Question: 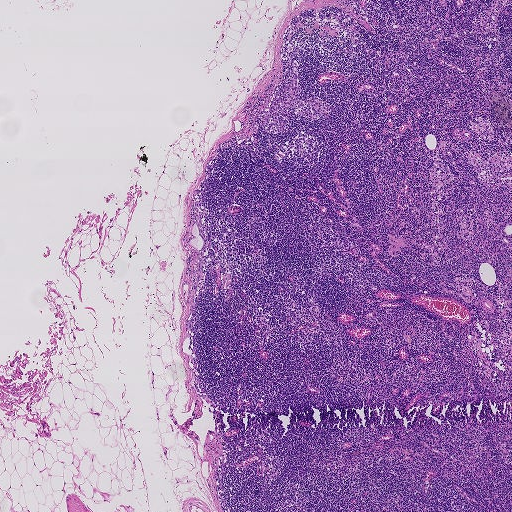
A 1.9-mm field of an H&E-stained sentinel lymph node from a breast-cancer patient (whole-slide image), shown at about 2.5×.
Roughly what share of this field is metastatic tumour?

Choices:
 (A) none: no tumour is outlined
 (B) about 10% to 20%
 (C) about 25% to 45%
 (D) about 5% or less
 (E) about 50% or more

Answer: (D) about 5% or less
Under 5% of the field is tumour.
One metastatic tumour region; its boundary, reduced to 38 corners and listed clockwise: (294, 59), (298, 65), (297, 71), (301, 90), (299, 98), (302, 101), (310, 96), (317, 96), (330, 103), (331, 110), (326, 113), (325, 116), (322, 114), (313, 121), (301, 115), (300, 120), (295, 120), (296, 115), (292, 113), (289, 116), (291, 122), (284, 133), (279, 132), (266, 132), (262, 127), (262, 118), (268, 113), (270, 102), (274, 96), (272, 93), (275, 93), (278, 88), (282, 93), (284, 92), (285, 82), (290, 84), (291, 82), (288, 80).